Image:
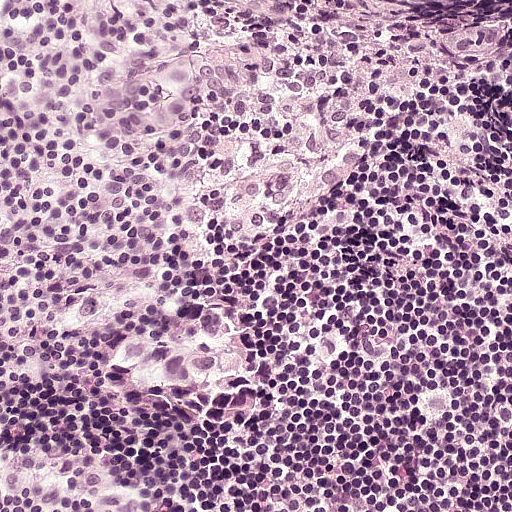
A 0.25-mm field of an H&E-stained sentinel lymph node from a breast-cancer patient (whole-slide image), shown at about 20×.
Question:
Which parts of this field are metastatic tumour? Answer with the outline of each region, in pixels.
Answer:
Outlines of three tumour regions, largest first (closed clockwise paths, crop pixels): region 1: (176, 50), (224, 53), (236, 62), (237, 82), (212, 108), (168, 134), (131, 138), (94, 132), (82, 111), (94, 89); region 2: (216, 302), (224, 320), (230, 321), (235, 362), (230, 371), (197, 383), (156, 383), (134, 378), (122, 369), (116, 358), (116, 348), (129, 332), (174, 330), (192, 324), (200, 303); region 3: (216, 0), (276, 0), (276, 4), (276, 9), (268, 16), (258, 16), (245, 10), (229, 8).
About 5% of the image area is annotated as tumour.